H&E-stained section of a sentinel lymph node (breast cancer), from a whole-slide image, viewed at about 5×: the field is about 0.93 mm across.
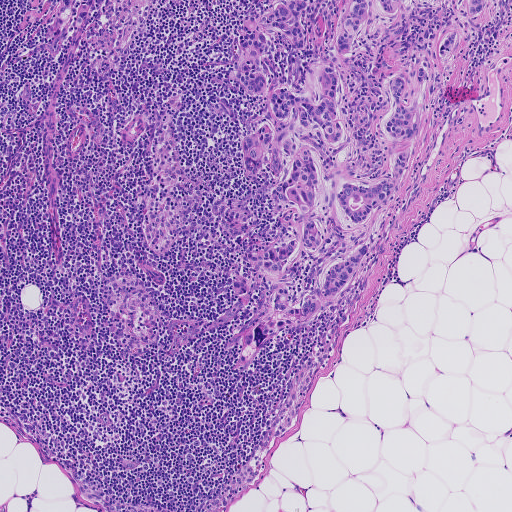
Question: Where is the metastatic tumour in this field?
Answer: Boundaries of two metastatic tumour regions, simplified and listed clockwise, largest first: region 1: (287, 0), (311, 0), (305, 30), (330, 62), (347, 0), (504, 0), (454, 73), (424, 100), (396, 194), (354, 228), (332, 208), (322, 247), (314, 254), (302, 248), (291, 266), (289, 303), (299, 307), (332, 262), (369, 243), (354, 279), (342, 296), (274, 333), (238, 364), (279, 282), (252, 257), (300, 230), (296, 209), (270, 190), (291, 158), (274, 144), (256, 170), (242, 155), (247, 134), (264, 122), (266, 94), (255, 96), (232, 74), (242, 23); region 2: (63, 0), (94, 0), (90, 12), (80, 27), (70, 29), (55, 38), (48, 32), (50, 24).
Tumour covers about 15% of the frame.